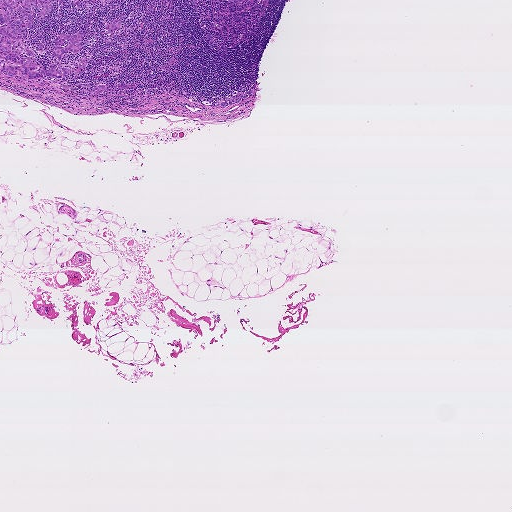
This is a crop of a whole-slide image: an H&E-stained breast-cancer sentinel lymph node section at roughly 2.5× magnification (the crop spans about 1.9 mm).
Three metastatic tumour regions, each outlined as a closed clockwise path in crop pixels (x, y), largest first: region 1: (0, 0), (50, 0), (55, 5), (53, 11), (40, 17), (37, 13), (40, 8), (35, 8), (32, 28), (24, 27), (24, 37), (16, 42), (25, 56), (33, 49), (44, 69), (48, 70), (46, 64), (49, 60), (58, 64), (51, 56), (56, 36), (84, 30), (83, 47), (74, 54), (64, 53), (58, 62), (68, 68), (82, 58), (87, 60), (86, 65), (74, 67), (64, 78), (29, 78), (18, 74), (1, 73); region 2: (120, 82), (132, 84), (137, 86), (133, 90), (121, 90), (116, 88), (115, 86), (113, 86), (116, 85); region 3: (114, 20), (116, 22), (120, 20), (121, 20), (121, 26), (117, 29), (111, 32), (105, 32), (111, 22).
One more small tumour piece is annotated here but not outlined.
The annotated tumour makes up under 5% of the crop.